Question: 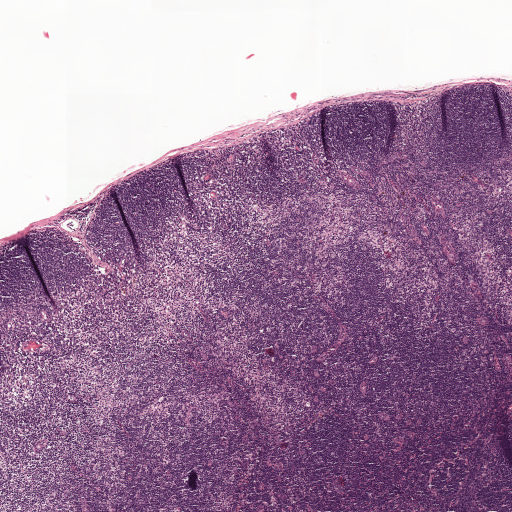
Which magnification is this H&E lymph node field most likely shown at?

Choices:
 (A) about 10×
 (B) about 2.5×
 (C) about 20×
 (D) about 40×
 (E) about 5×

Answer: (B) about 2.5×
A 2.0-mm field of an H&E-stained sentinel lymph node from a breast-cancer patient (whole-slide image), shown at about 2.5×.